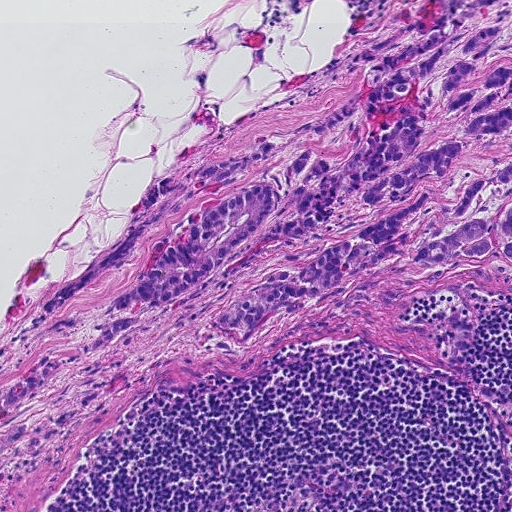
A 0.46-mm field of an H&E-stained sentinel lymph node from a breast-cancer patient (whole-slide image), shown at about 10×.
Metastatic tumour is annotated in this field.
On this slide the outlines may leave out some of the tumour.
Tumour region outline (a closed clockwise path, crop pixels): (511, 0), (511, 307), (468, 349), (478, 399), (358, 330), (304, 328), (243, 358), (184, 359), (136, 379), (0, 503), (0, 342), (33, 302), (116, 237), (156, 179), (350, 96), (346, 51), (400, 8).
The annotated tumour makes up about 45% of the crop.